Question: 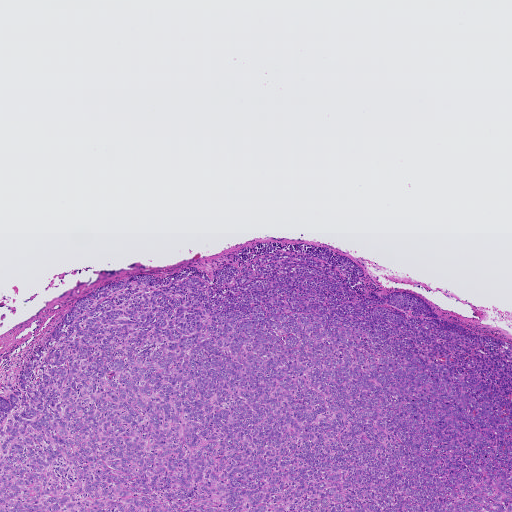
Lymph node section stained with H&E, from a whole-slide image of a breast-cancer sentinel node. Magnification about 2.5×, about 1.9 mm across the frame.
Roughly what share of this field is metastatic tumour?

Choices:
 (A) about 50% or more
 (B) about 5% or less
 (C) about 25% to 45%
 (D) none: no tumour is outlined
 (E) about 10% to 20%

Answer: (C) about 25% to 45%
About 45% of the field is tumour.
Tumour region outline (a closed clockwise path, crop pixels): (306, 243), (358, 264), (365, 295), (409, 292), (440, 317), (510, 343), (511, 511), (0, 511), (0, 396), (10, 391), (1, 384), (15, 383), (76, 302), (114, 282), (191, 266), (212, 281), (241, 248).